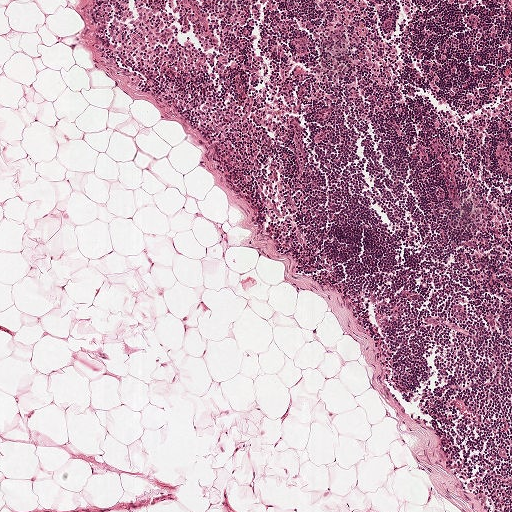
H&E-stained section of a sentinel lymph node (breast cancer), from a whole-slide image, viewed at about 5×: the field is about 1 mm across.
Question: Does this lymph node field contain metastatic tumour?
Answer: No, this field holds no outlined metastasis.